Question: 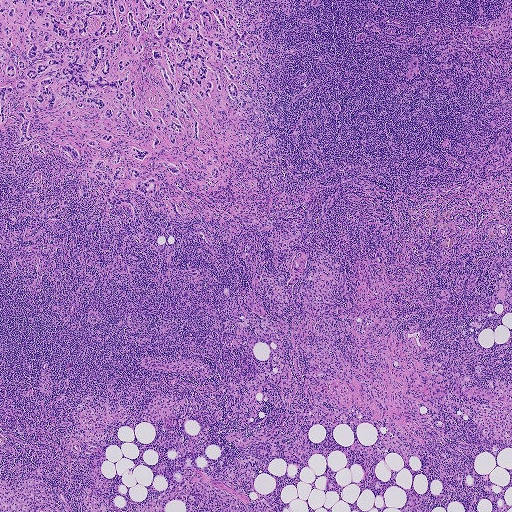
A 1.9-mm field of an H&E-stained sentinel lymph node from a breast-cancer patient (whole-slide image), shown at about 2.5×.
About how much of this crop is taken up by metastatic carcinoma?

Choices:
 (A) none: no tumour is outlined
 (B) about 50% or more
 (C) about 5% or less
 (D) about 25% to 45%
 (E) about 10% to 20%

Answer: (E) about 10% to 20%
Outlines of the eight largest metastatic tumour regions, each a closed clockwise path in crop pixels (x, y), largest first: region 1: (0, 0), (240, 0), (252, 13), (265, 10), (249, 32), (262, 31), (263, 48), (237, 59), (237, 103), (214, 88), (212, 100), (186, 94), (199, 110), (196, 140), (191, 116), (179, 111), (183, 128), (172, 132), (172, 145), (153, 120), (140, 112), (147, 124), (139, 124), (126, 98), (114, 101), (105, 88), (96, 96), (112, 119), (76, 109), (66, 118), (74, 104), (67, 99), (47, 112), (32, 104), (24, 113), (32, 139), (14, 144), (22, 120), (16, 91), (4, 124); region 2: (152, 177), (157, 183), (156, 192), (154, 195), (145, 196), (135, 189), (133, 186), (138, 180), (145, 180); region 3: (122, 165), (126, 166), (138, 170), (139, 174), (137, 177), (120, 180), (112, 179), (117, 167); region 4: (134, 210), (138, 215), (138, 217), (145, 231), (152, 234), (152, 238), (152, 242), (146, 245), (142, 245), (139, 243), (138, 238), (139, 234), (134, 220), (135, 217), (133, 214); region 5: (104, 191), (112, 192), (119, 196), (130, 198), (132, 202), (129, 204), (121, 203), (113, 205), (110, 204), (107, 201); region 6: (133, 146), (141, 149), (149, 150), (150, 154), (141, 161), (130, 156), (129, 152), (131, 148); region 7: (198, 146), (205, 150), (208, 154), (216, 168), (218, 176), (215, 177), (211, 176), (210, 172), (212, 166), (208, 167), (204, 165), (207, 158), (204, 155), (200, 154), (197, 151); region 8: (60, 144), (73, 146), (76, 149), (79, 156), (77, 160), (73, 160), (70, 158), (68, 154), (62, 150).
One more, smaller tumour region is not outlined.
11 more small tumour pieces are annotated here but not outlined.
About 10% of the field is tumour.